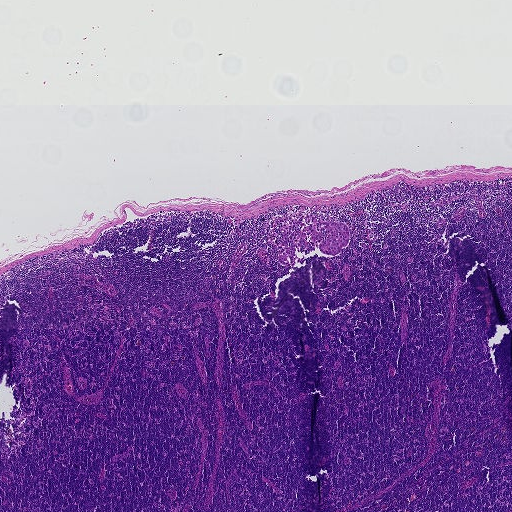
This is a crop of a whole-slide image: an H&E-stained breast-cancer sentinel lymph node section at roughly 2.5× magnification (the crop spans about 1.9 mm).
Question: Outline the metastatic carcinoma in this image, as closed paths of (x, y) pixel coordinates.
Answer: The outlined metastatic tumour's edge, as a closed clockwise path of 24 points: (311, 218), (314, 218), (318, 222), (331, 221), (346, 224), (348, 242), (340, 252), (334, 256), (319, 251), (316, 247), (295, 247), (298, 257), (304, 258), (301, 263), (289, 265), (280, 263), (277, 258), (283, 237), (282, 231), (287, 234), (288, 246), (301, 229), (297, 222), (312, 222).
Tumour covers under 5% of the frame.